Question: 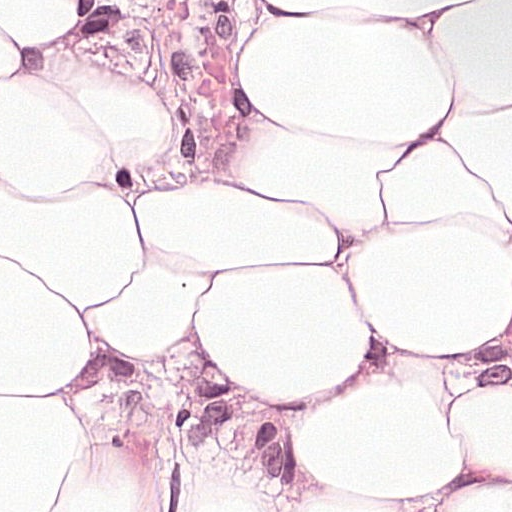
Which magnification is this H&E lymph node field most likely shown at?

Choices:
 (A) about 20×
 (B) about 40×
 (C) about 2.5×
 (D) about 5×
 (E) about 10×

Answer: (B) about 40×
Lymph node section stained with H&E, from a whole-slide image of a breast-cancer sentinel node. Magnification about 40×, about 0.12 mm across the frame.
Two metastatic tumour regions, each outlined as a closed clockwise path in crop pixels (x, y), largest first: region 1: (185, 311), (222, 371), (264, 386), (304, 415), (320, 455), (320, 484), (327, 492), (296, 501), (272, 489), (159, 473), (72, 444), (62, 415), (64, 386), (114, 344), (151, 344), (175, 329); region 2: (257, 0), (251, 34), (225, 79), (233, 71), (235, 94), (261, 134), (261, 150), (249, 171), (233, 173), (214, 152), (193, 152), (175, 158), (170, 178), (159, 173), (128, 121), (88, 105), (54, 2).
Tumour covers about 20% of the frame.